Image:
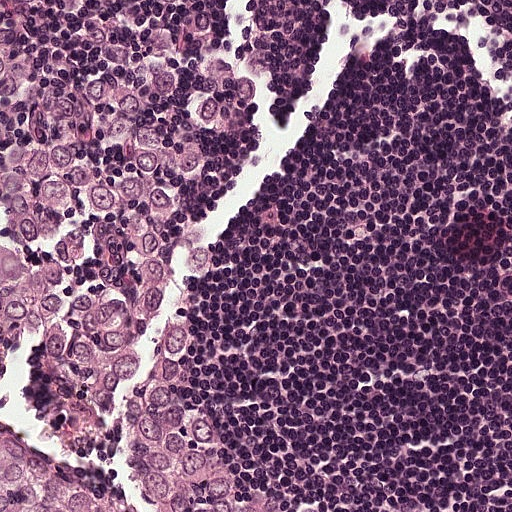
H&E-stained section of a sentinel lymph node (breast cancer), from a whole-slide image, viewed at about 20×: the field is about 0.25 mm across.
Question:
Trace the edge of each tumour region in this crop, as (x, y) pixel points.
Answer:
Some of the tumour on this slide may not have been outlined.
The outlined metastatic tumour's edge, as a closed clockwise path of 8 points: (0, 0), (242, 0), (239, 76), (194, 315), (196, 400), (214, 446), (316, 511), (0, 511).
About 45% of the image area is annotated as tumour.